Image:
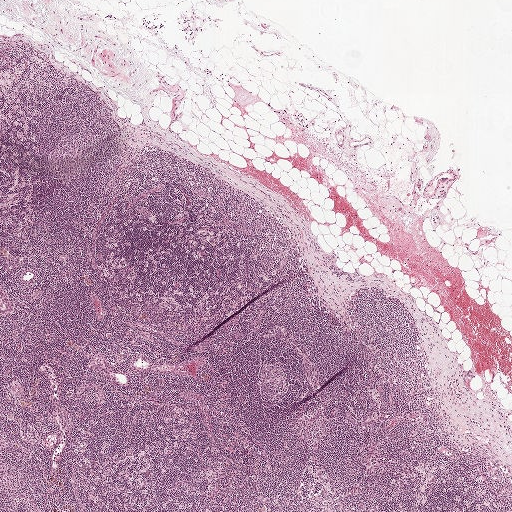
H&E-stained section of a sentinel lymph node (breast cancer), from a whole-slide image, viewed at about 2.5×: the field is about 2.0 mm across.
Question:
Does this lymph node field contain metastatic tumour?
Answer:
No, this field holds no outlined metastasis.